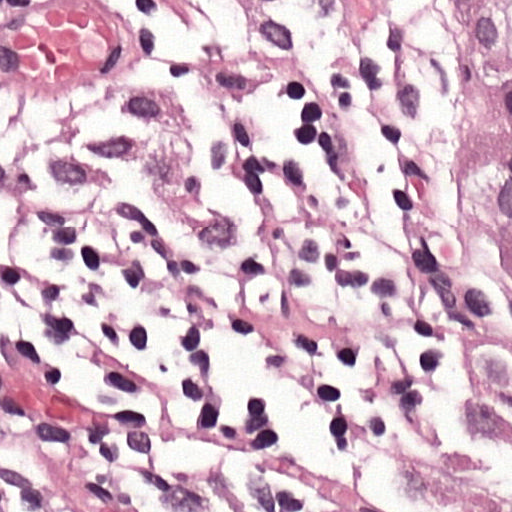
A 0.12-mm field of an H&E-stained sentinel lymph node from a breast-cancer patient (whole-slide image), shown at about 40×.
Outlines of two tumour regions, largest first (closed clockwise paths, crop pixels): region 1: (499, 0), (511, 0), (511, 450), (453, 366), (465, 134); region 2: (158, 78), (214, 173), (144, 195), (68, 199), (32, 148), (139, 84).
About 10% of the image area is annotated as tumour.